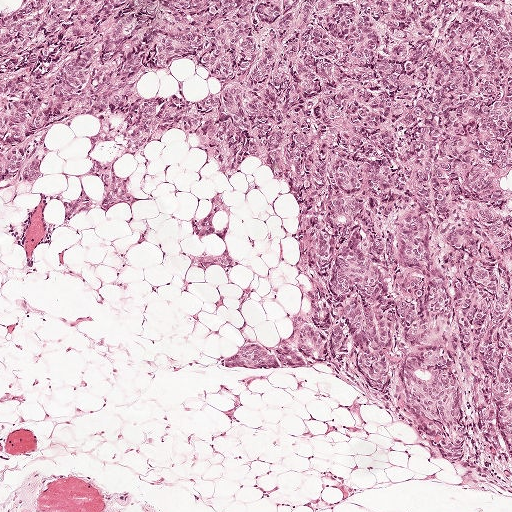
A 1-mm field of an H&E-stained sentinel lymph node from a breast-cancer patient (whole-slide image), shown at about 5×.
Question: Describe where the metastatic carcinoma lies in this crop.
Answer: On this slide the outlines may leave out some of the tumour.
Tumour region outline (a closed clockwise path, crop pixels): (0, 0), (511, 0), (511, 510), (374, 421), (308, 397), (238, 394), (212, 376), (217, 333), (225, 344), (278, 274), (278, 234), (265, 194), (198, 168), (196, 146), (177, 133), (156, 138), (134, 213), (105, 250), (65, 237), (41, 208), (1, 229).
The annotated tumour makes up about 60% of the crop.

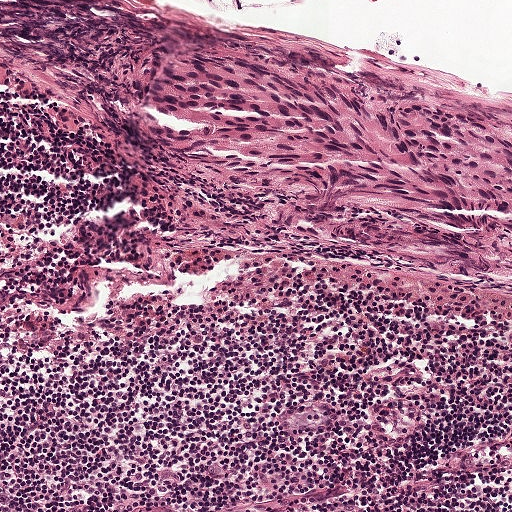
H&E-stained section of a sentinel lymph node (breast cancer), from a whole-slide image, viewed at about 10×: the field is about 0.5 mm across.
Question: Describe where the metastatic carcinoma lies in this crop.
Answer: Tumour region outline (a closed clockwise path, crop pixels): (126, 22), (281, 23), (511, 112), (511, 273), (391, 261), (276, 222), (142, 117), (104, 34).
About 25% of this field is tumour.

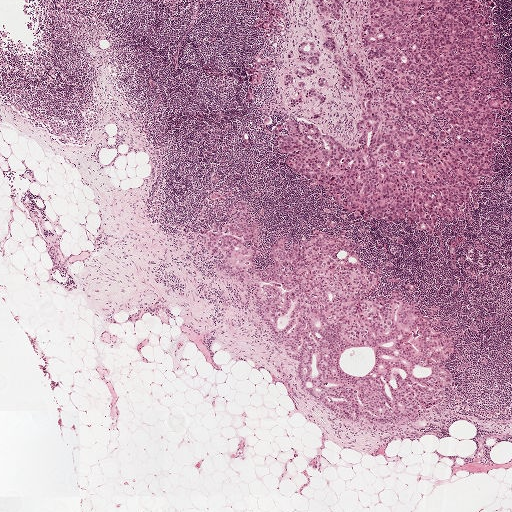
Lymph node section stained with H&E, from a whole-slide image of a breast-cancer sentinel node. Magnification about 2.5×, about 2.0 mm across the frame.
Question: Describe where the metastatic carcinoma lies in this crop.
Answer: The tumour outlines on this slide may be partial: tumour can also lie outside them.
Boundaries of eight metastatic tumour regions, simplified and listed clockwise, largest first: region 1: (365, 0), (492, 0), (504, 75), (497, 86), (511, 111), (502, 113), (493, 175), (467, 203), (472, 220), (438, 219), (432, 236), (403, 220), (357, 220), (321, 186), (311, 190), (293, 173), (272, 132), (278, 120), (298, 117), (351, 148), (362, 93), (383, 91), (361, 42), (370, 18); region 2: (255, 220), (254, 270), (261, 270), (279, 236), (290, 246), (313, 229), (344, 230), (378, 277), (363, 298), (398, 290), (424, 315), (439, 306), (437, 330), (455, 348), (452, 383), (414, 422), (354, 425), (312, 399), (242, 284), (216, 273), (202, 245), (208, 230); region 3: (342, 0), (343, 14), (334, 20), (336, 36), (335, 53), (330, 53), (323, 48), (322, 44), (326, 36), (311, 10), (313, 1); region 4: (309, 40), (316, 44), (319, 58), (316, 67), (311, 68), (315, 74), (308, 79), (298, 77), (293, 87), (285, 87), (280, 77), (287, 74), (294, 73), (295, 70), (302, 66), (297, 49), (302, 42); region 5: (264, 0), (279, 0), (278, 3), (274, 5), (276, 20), (281, 30), (281, 35), (277, 38), (267, 38), (265, 35), (266, 31), (256, 27), (258, 20), (270, 15), (260, 10), (264, 4); region 6: (261, 54), (264, 57), (275, 60), (279, 71), (277, 73), (273, 72), (266, 65), (263, 64), (261, 72), (263, 78), (262, 83), (259, 86), (253, 87), (253, 98), (250, 103), (248, 103), (244, 102), (244, 100), (256, 77), (255, 71), (251, 68), (253, 60); region 7: (337, 54), (341, 55), (351, 73), (353, 84), (350, 92), (343, 91), (340, 72), (332, 62), (334, 56); region 8: (347, 49), (356, 54), (366, 71), (370, 88), (367, 87), (358, 78), (353, 68), (352, 63), (347, 59), (346, 57), (346, 50).
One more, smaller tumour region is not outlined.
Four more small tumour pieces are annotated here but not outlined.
The annotated tumour makes up about 25% of the crop.

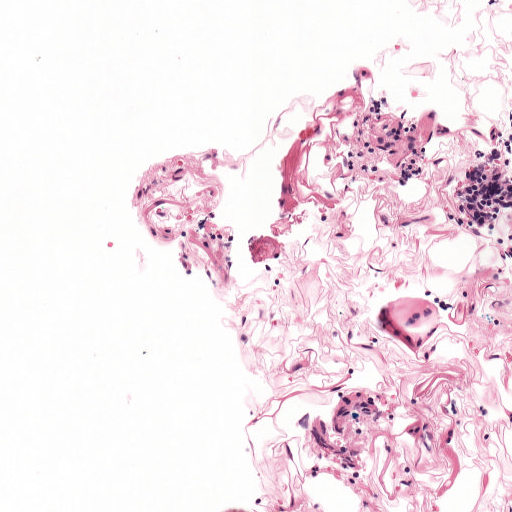
H&E-stained section of a sentinel lymph node (breast cancer), from a whole-slide image, viewed at about 10×: the field is about 0.5 mm across.
Question: Describe where the metastatic carcinoma lies in this crop.
Answer: One metastatic tumour region; its boundary, reduced to 6 corners and listed clockwise: (441, 100), (451, 136), (408, 169), (372, 167), (356, 137), (366, 103).
Under 5% of the image area is annotated as tumour.